Question: 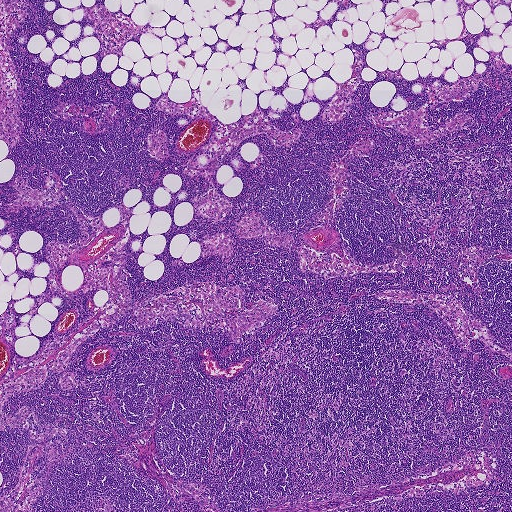
Which magnification is this H&E lymph node field most likely shown at?

Choices:
 (A) about 40×
 (B) about 20×
 (C) about 5×
 (D) about 10×
 (E) about 2.5×

Answer: (E) about 2.5×
A 1.9-mm field of an H&E-stained sentinel lymph node from a breast-cancer patient (whole-slide image), shown at about 2.5×.